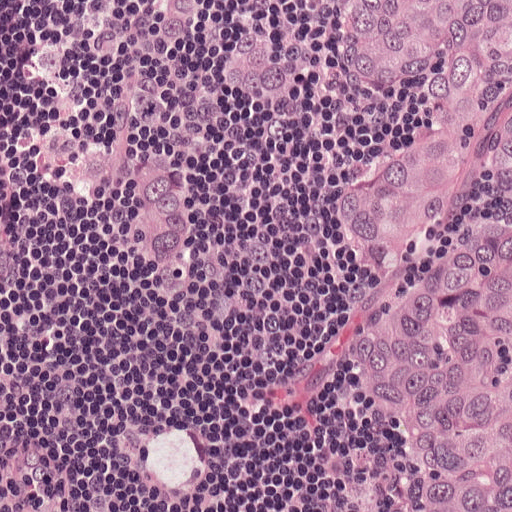
This is a crop of a whole-slide image: an H&E-stained breast-cancer sentinel lymph node section at roughly 20× magnification (the crop spans about 0.25 mm).
Tumour region outline (a closed clockwise path, crop pixels): (216, 0), (511, 0), (511, 511), (370, 511), (340, 332), (347, 258), (318, 196), (348, 128), (418, 98), (398, 84), (347, 86), (304, 50), (262, 121), (188, 182), (191, 249), (166, 297), (122, 248), (127, 158), (224, 98).
About 40% of the image area is annotated as tumour.